Image:
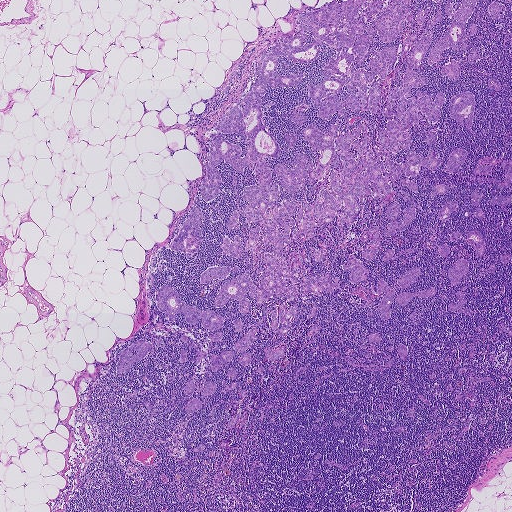
This is a crop of a whole-slide image: an H&E-stained breast-cancer sentinel lymph node section at roughly 2.5× magnification (the crop spans about 1.9 mm).
Question:
Show where the tumour is in this image.
Answer:
Outlines of eight tumour regions, largest first (closed clockwise paths, crop pixels): region 1: (447, 0), (450, 0), (454, 13), (462, 0), (477, 0), (465, 28), (467, 40), (466, 51), (463, 51), (460, 45), (456, 49), (448, 48), (444, 50), (441, 59), (434, 64), (429, 65), (427, 52), (455, 18), (452, 19), (444, 10); region 2: (164, 284), (171, 286), (178, 298), (188, 306), (196, 308), (200, 311), (210, 310), (224, 317), (222, 322), (224, 324), (221, 328), (211, 330), (204, 327), (200, 318), (195, 324), (190, 324), (184, 315), (179, 313), (174, 314), (173, 319), (166, 317), (155, 303), (158, 289); region 3: (197, 204), (201, 214), (200, 225), (202, 232), (199, 247), (190, 258), (186, 258), (184, 255), (186, 252), (171, 250), (169, 247), (171, 243), (191, 209); region 4: (466, 91), (471, 92), (474, 99), (471, 131), (451, 117), (449, 112), (450, 99), (454, 95); region 5: (141, 340), (151, 344), (152, 349), (133, 364), (128, 372), (117, 372), (116, 364), (121, 352), (130, 346), (134, 342); region 6: (380, 279), (383, 279), (388, 286), (394, 290), (393, 298), (390, 306), (391, 317), (387, 319), (381, 319), (375, 309), (384, 296), (385, 293), (382, 292), (377, 294), (375, 292), (375, 286), (378, 281); region 7: (281, 305), (283, 305), (286, 310), (288, 312), (290, 307), (292, 306), (295, 306), (296, 311), (294, 316), (289, 318), (290, 327), (285, 336), (280, 331), (275, 333), (275, 330), (280, 329), (283, 324), (278, 321), (275, 329), (273, 330), (271, 328), (270, 322), (272, 320), (271, 314), (274, 310), (276, 312), (277, 317); region 8: (351, 257), (356, 259), (367, 270), (366, 280), (357, 282), (349, 280), (350, 270), (344, 271), (343, 269), (346, 261).
One more annotated tumour region covers about 10% of the frame and lies mostly in its top right.
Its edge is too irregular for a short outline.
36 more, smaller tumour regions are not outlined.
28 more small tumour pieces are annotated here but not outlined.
About 20% of the image area is annotated as tumour.